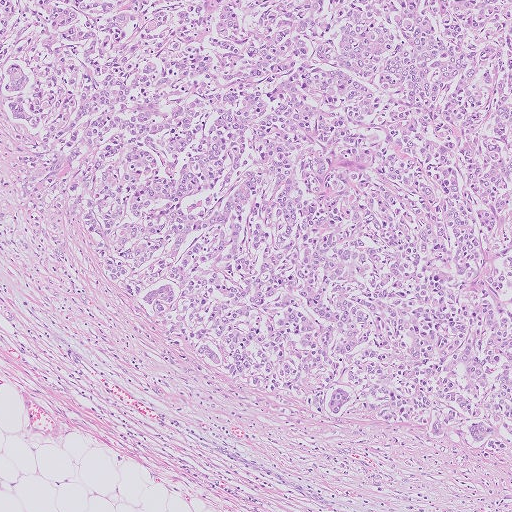
A 1.0-mm field of an H&E-stained sentinel lymph node from a breast-cancer patient (whole-slide image), shown at about 5×.
One metastatic tumour region; its boundary, reduced to 7 corners and listed clockwise: (0, 0), (511, 0), (511, 464), (416, 431), (252, 397), (173, 357), (0, 119).
Tumour covers about 70% of the frame.